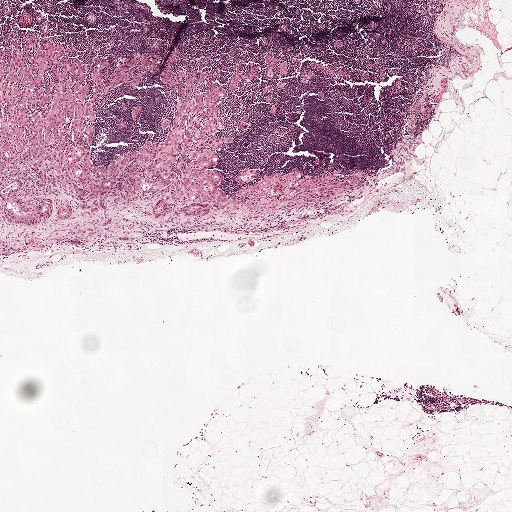
Lymph node section stained with H&E, from a whole-slide image of a breast-cancer sentinel node. Magnification about 2.5×, about 2.0 mm across the frame.
This field holds annotated metastatic tumour.
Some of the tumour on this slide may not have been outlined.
Boundaries of six metastatic tumour regions, simplified and listed clockwise, largest first: region 1: (0, 27), (36, 30), (84, 55), (110, 59), (110, 72), (121, 73), (122, 81), (101, 105), (90, 143), (94, 184), (85, 202), (64, 220), (28, 224), (0, 217); region 2: (175, 46), (187, 72), (208, 72), (200, 90), (209, 78), (226, 89), (220, 109), (224, 127), (218, 135), (235, 139), (214, 150), (219, 156), (214, 167), (223, 175), (221, 188), (228, 194), (244, 185), (236, 173), (243, 166), (262, 175), (294, 166), (305, 175), (335, 168), (350, 174), (360, 167), (365, 179), (331, 197), (286, 208), (231, 202), (200, 216), (108, 210), (110, 157), (146, 139), (164, 139), (162, 122), (175, 109), (177, 91), (163, 73); region 3: (250, 60), (252, 60), (258, 68), (258, 75), (252, 78), (241, 77), (238, 80), (237, 86), (236, 88), (229, 87), (228, 83), (229, 77), (235, 71), (245, 71), (250, 69); region 4: (267, 54), (274, 56), (279, 62), (274, 70), (274, 75), (269, 78), (266, 77), (264, 74), (266, 67), (271, 64), (268, 65), (265, 63), (265, 58); region 5: (246, 113), (248, 113), (248, 114), (248, 117), (246, 120), (246, 122), (248, 123), (248, 125), (247, 127), (245, 129), (239, 127), (238, 126), (241, 117); region 6: (283, 62), (286, 63), (288, 65), (288, 70), (286, 74), (284, 76), (282, 76), (279, 74), (280, 73), (278, 68), (278, 65).
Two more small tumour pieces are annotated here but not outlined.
The annotated tumour makes up about 15% of the crop.